Question: 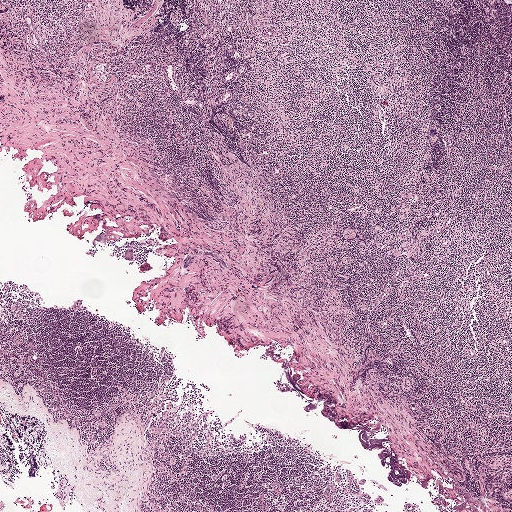
About what magnification does this crop show?

Choices:
 (A) about 40×
 (B) about 10×
 (C) about 20×
 (D) about 2.5×
 (E) about 5×

Answer: (D) about 2.5×
This is a crop of a whole-slide image: an H&E-stained breast-cancer sentinel lymph node section at roughly 2.5× magnification (the crop spans about 2.0 mm).